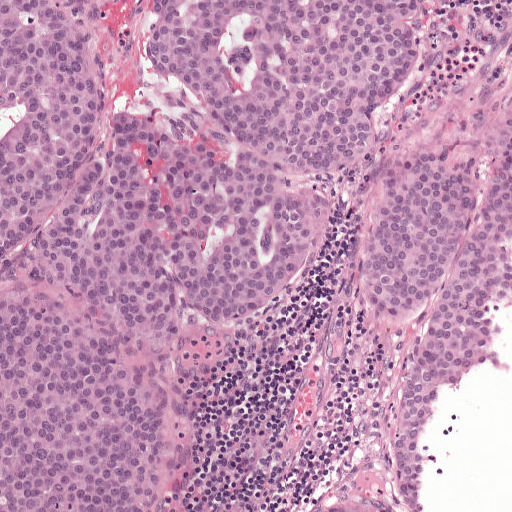
A 0.5-mm field of an H&E-stained sentinel lymph node from a breast-cancer patient (whole-slide image), shown at about 10×.
Metastatic tumour outline, simplified to 21 points and listed clockwise in crop pixels (x, y): (0, 0), (511, 0), (511, 370), (475, 378), (438, 410), (428, 434), (439, 511), (319, 511), (392, 494), (386, 438), (405, 352), (400, 325), (374, 316), (358, 293), (339, 214), (254, 320), (196, 322), (186, 347), (194, 404), (178, 511), (0, 511).
The annotated tumour makes up about 80% of the crop.